Question: 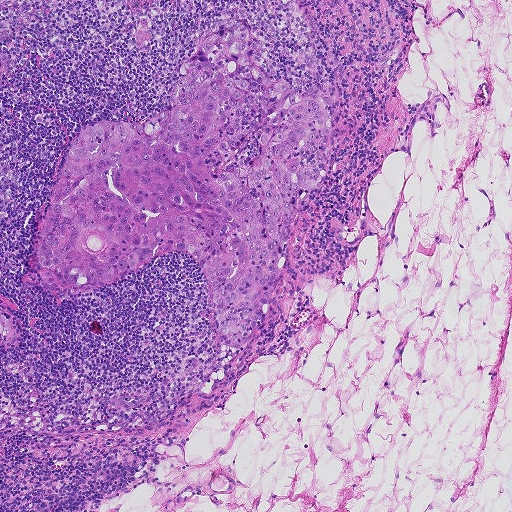
H&E-stained section of a sentinel lymph node (breast cancer), from a whole-slide image, viewed at about 5×: the field is about 0.93 mm across.
Roughly what share of this field is metastatic tumour?

Choices:
 (A) none: no tumour is outlined
 (B) about 25% to 45%
 (C) about 5% or less
 (D) about 50% or more
 (E) about 10% to 20%

Answer: (E) about 10% to 20%
About 20% of the field is tumour.
Boundaries of two metastatic tumour regions, simplified and listed clockwise, largest first: region 1: (227, 19), (244, 26), (256, 64), (328, 113), (332, 144), (324, 174), (296, 208), (285, 289), (242, 345), (224, 342), (206, 283), (182, 250), (76, 293), (39, 279), (36, 238), (78, 132), (96, 121), (158, 115), (184, 61); region 2: (0, 314), (8, 318), (12, 327), (10, 336), (0, 342).